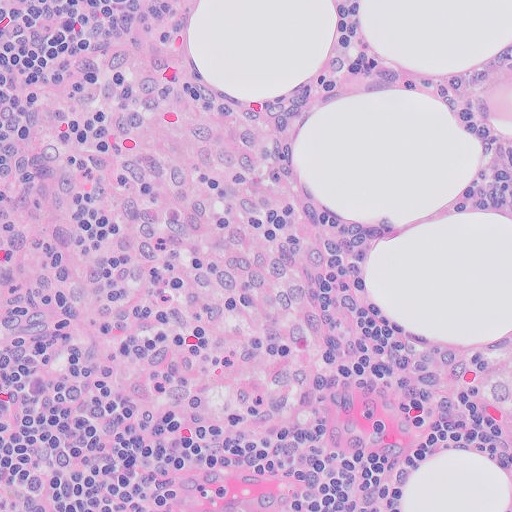
This is a crop of a whole-slide image: an H&E-stained breast-cancer sentinel lymph node section at roughly 20× magnification (the crop spans about 0.26 mm).